Lymph node section stained with H&E, from a whole-slide image of a breast-cancer sentinel node. Magnification about 10×, about 0.5 mm across the frame.
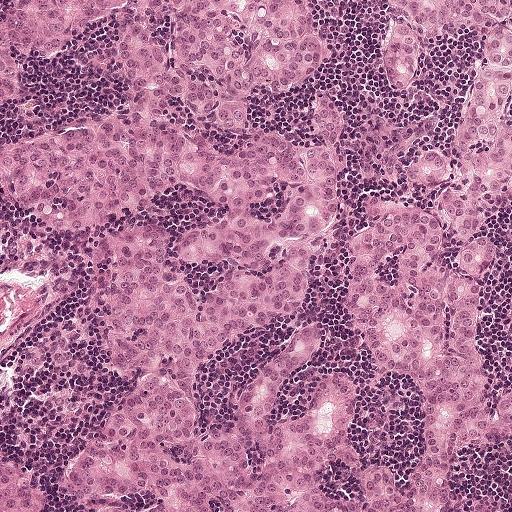
Outlines of three tumour regions, largest first (closed clockwise paths, crop pixels): region 1: (380, 0), (511, 0), (475, 358), (511, 442), (456, 452), (447, 511), (88, 511), (63, 479), (130, 390), (92, 258), (158, 226), (198, 298), (231, 267), (177, 240), (224, 220), (0, 202), (0, 149), (122, 94), (106, 21), (0, 105), (4, 1), (319, 1), (324, 64), (242, 115), (338, 104), (344, 196), (191, 390), (209, 426), (328, 320), (273, 417), (353, 382), (355, 505), (428, 425), (343, 247), (362, 194), (436, 202), (356, 136), (452, 152), (486, 36), (401, 93); region 2: (0, 461), (23, 462), (30, 468), (38, 479), (41, 488), (39, 511), (0, 511); region 3: (478, 502), (486, 502), (494, 504), (496, 510), (496, 511), (468, 511), (468, 510).
The annotated tumour makes up about 65% of the crop.